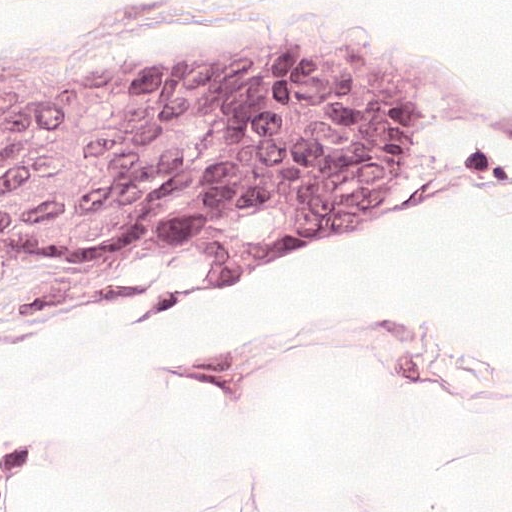
Lymph node section stained with H&E, from a whole-slide image of a breast-cancer sentinel node. Magnification about 40×, about 0.12 mm across the frame.
Metastatic tumour is annotated in this field.
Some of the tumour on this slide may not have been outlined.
Tumour region outline (a closed clockwise path, crop pixels): (215, 15), (401, 30), (445, 48), (459, 56), (453, 133), (401, 185), (304, 215), (123, 296), (0, 318), (1, 56), (86, 19).
About 40% of the image area is annotated as tumour.